Question: 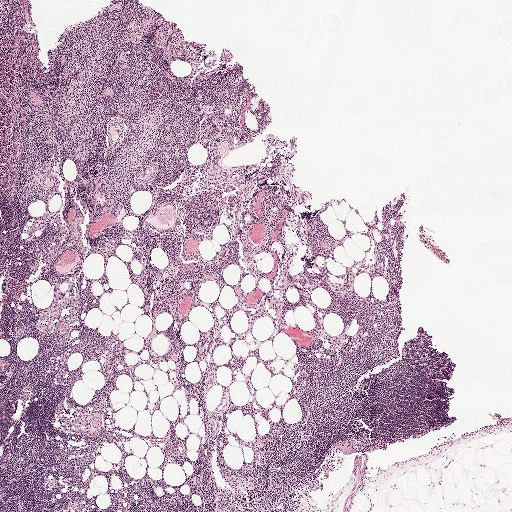
Which magnification is this H&E lymph node field most likely shown at?

Choices:
 (A) about 20×
 (B) about 40×
 (C) about 2.5×
 (D) about 5×
 (E) about 10×

Answer: (C) about 2.5×
H&E-stained section of a sentinel lymph node (breast cancer), from a whole-slide image, viewed at about 2.5×: the field is about 2.0 mm across.